Image:
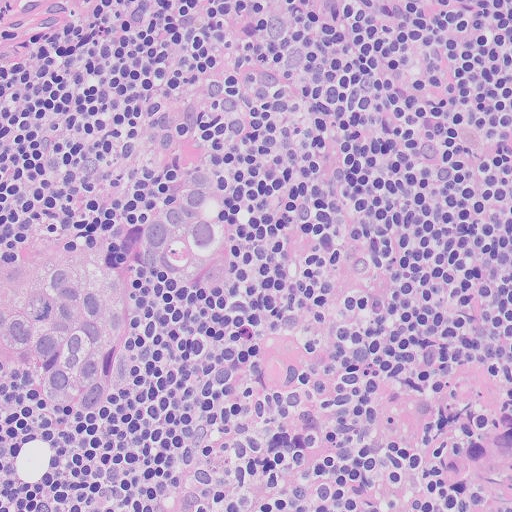
A 0.26-mm field of an H&E-stained sentinel lymph node from a breast-cancer patient (whole-slide image), shown at about 20×.
Question:
Where is the metastatic tumour in this field? Give each region's outline as (x, y) pixel points.
Answer:
Boundaries of three metastatic tumour regions, simplified and listed clockwise, largest first: region 1: (100, 224), (127, 278), (130, 304), (126, 356), (112, 410), (86, 419), (59, 414), (22, 374), (0, 368), (0, 263), (14, 246), (40, 235); region 2: (219, 154), (240, 206), (245, 238), (242, 271), (229, 298), (203, 304), (176, 298), (154, 284), (138, 258), (152, 199), (170, 176), (190, 158); region 3: (511, 422), (511, 476), (456, 499), (434, 484), (445, 458), (465, 437), (490, 424).
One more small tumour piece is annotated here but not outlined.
About 15% of this field is tumour.